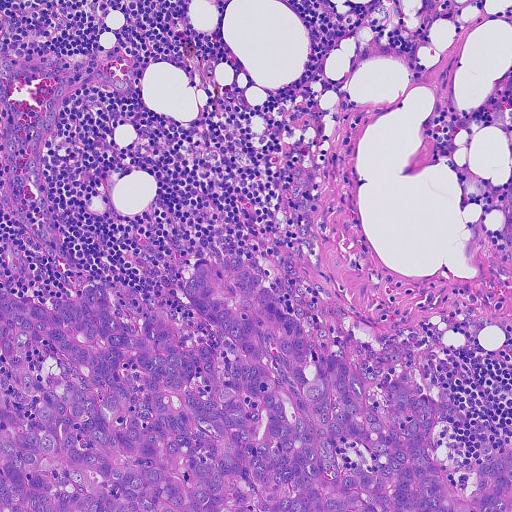
Lymph node section stained with H&E, from a whole-slide image of a breast-cancer sentinel node. Magnification about 10×, about 0.46 mm across the frame.
The outlined metastatic tumour's edge, as a closed clockwise path of 23 points: (203, 258), (245, 262), (312, 342), (353, 364), (390, 426), (384, 388), (422, 395), (455, 486), (482, 459), (481, 432), (497, 453), (511, 446), (511, 511), (0, 511), (0, 294), (54, 308), (92, 279), (126, 326), (139, 333), (165, 309), (186, 348), (216, 348), (184, 284).
About 35% of this field is tumour.